Question: 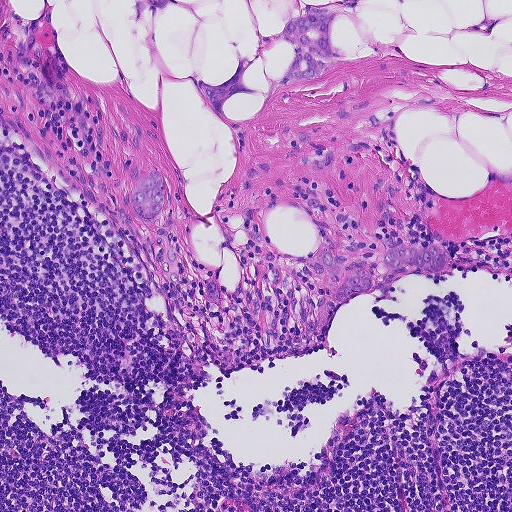
This is a crop of a whole-slide image: an H&E-stained breast-cancer sentinel lymph node section at roughly 10× magnification (the crop spans about 0.46 mm).
About how much of this crop is taken up by metastatic carcinoma?

Choices:
 (A) about 10% to 20%
 (B) about 50% or more
 (C) about 5% or less
 (D) none: no tumour is outlined
 (E) about 25% to 45%

Answer: (C) about 5% or less
Boundaries of four metastatic tumour regions, simplified and listed clockwise, largest first: region 1: (304, 185), (318, 191), (327, 207), (351, 212), (335, 240), (342, 244), (358, 238), (364, 244), (344, 270), (374, 264), (401, 245), (422, 250), (435, 242), (446, 246), (450, 267), (442, 275), (399, 279), (388, 298), (378, 290), (341, 305), (333, 299), (303, 258), (321, 240), (307, 210); region 2: (306, 5), (345, 14), (339, 16), (329, 30), (330, 39), (334, 46), (347, 57), (326, 70), (314, 82), (305, 80), (272, 91), (289, 68), (296, 52), (290, 46), (282, 42), (274, 46), (248, 68), (244, 75), (244, 83), (250, 90), (266, 95), (262, 97), (244, 93), (228, 98), (224, 114), (229, 121), (212, 113), (188, 77), (213, 86), (230, 80), (235, 73), (238, 56), (252, 61), (257, 54), (257, 37), (280, 32), (288, 19), (305, 16); region 3: (152, 166), (160, 174), (165, 185), (165, 194), (164, 206), (158, 216), (150, 222), (140, 219), (133, 209), (129, 186), (131, 172), (141, 167); region 4: (511, 168), (511, 187), (496, 182), (497, 178), (494, 170), (506, 170).
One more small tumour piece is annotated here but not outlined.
About 5% of the field is tumour.